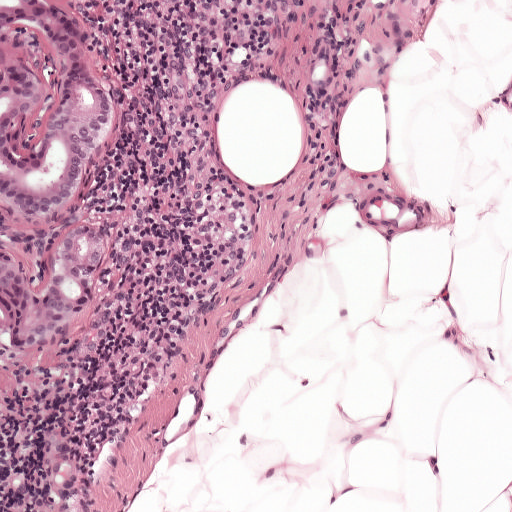
Lymph node section stained with H&E, from a whole-slide image of a breast-cancer sentinel node. Magnification about 10×, about 0.5 mm across the frame.
One metastatic tumour region; its boundary, reduced to 8 corners and listed clockwise: (0, 0), (92, 0), (130, 70), (139, 130), (96, 172), (118, 302), (28, 390), (0, 386).
About 15% of this field is tumour.